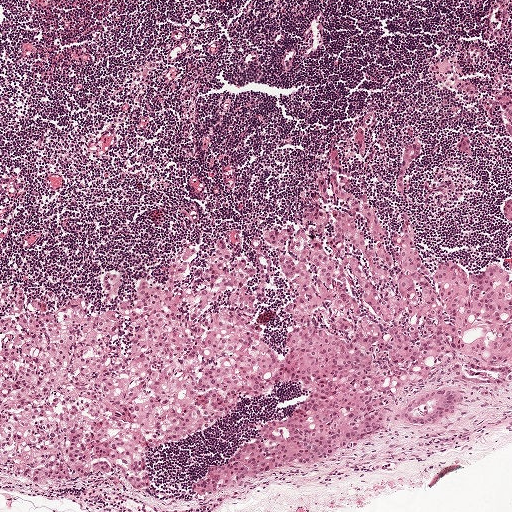
A 1-mm field of an H&E-stained sentinel lymph node from a breast-cancer patient (whole-slide image), shown at about 5×.
Question: Show where the tumour is in this image.
Answer: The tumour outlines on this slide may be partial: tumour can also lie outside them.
Outlines of four tumour regions, largest first (closed clockwise paths, crop pixels): region 1: (418, 138), (409, 220), (430, 256), (479, 268), (511, 239), (511, 378), (472, 385), (448, 414), (367, 426), (314, 464), (195, 489), (206, 462), (263, 422), (315, 405), (280, 374), (291, 285), (265, 227), (303, 208), (312, 171), (338, 143), (365, 157), (392, 222), (394, 170); region 2: (216, 235), (252, 259), (252, 281), (282, 352), (268, 388), (156, 452), (144, 488), (0, 468), (0, 283), (35, 292), (56, 287), (75, 300), (95, 295), (101, 307), (109, 300), (108, 265), (138, 292), (145, 274), (166, 276), (167, 257), (188, 236), (201, 248), (194, 278); region 3: (511, 72), (511, 161), (507, 146), (503, 138), (500, 127), (499, 125), (498, 112), (497, 111), (496, 106), (495, 105), (496, 98), (501, 83), (504, 80); region 4: (511, 192), (511, 218), (510, 218), (506, 214), (503, 205), (503, 200), (506, 194).
About 40% of the image area is annotated as tumour.